Image:
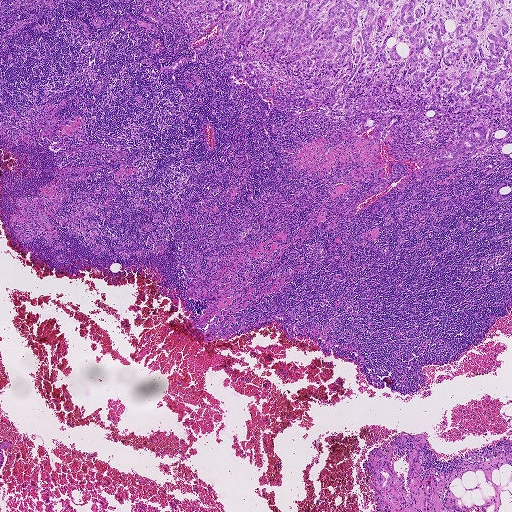
Lymph node section stained with H&E, from a whole-slide image of a breast-cancer sentinel node. Magnification about 2.5×, about 1.9 mm across the frame.
Question:
Is any metastatic breast cancer visible in this crop?
Answer:
Yes.
One metastatic tumour region; its boundary, reduced to 24 corners and listed clockwise: (511, 0), (511, 139), (500, 141), (499, 129), (481, 151), (443, 166), (436, 153), (466, 127), (428, 110), (419, 122), (394, 112), (375, 140), (374, 122), (361, 122), (361, 106), (345, 119), (345, 103), (322, 104), (275, 68), (235, 58), (223, 35), (235, 18), (192, 41), (170, 2).
About 10% of this field is tumour.